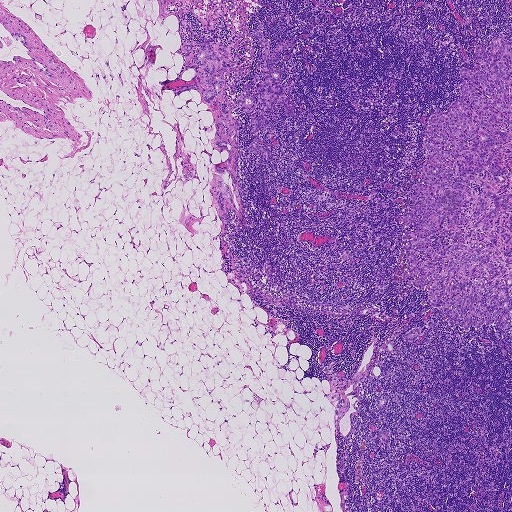
This is a crop of a whole-slide image: an H&E-stained breast-cancer sentinel lymph node section at roughly 2.5× magnification (the crop spans about 1.9 mm).
Question: Does this lymph node field contain metastatic tumour?
Answer: Yes.
Boundaries of four metastatic tumour regions, simplified and listed clockwise, largest first: region 1: (494, 37), (509, 40), (511, 329), (502, 331), (493, 321), (460, 332), (429, 304), (427, 288), (418, 290), (411, 276), (402, 281), (408, 240), (398, 219), (414, 204), (411, 184), (421, 182), (430, 113), (445, 112), (458, 97), (460, 66), (482, 72), (477, 45), (487, 53); region 2: (204, 42), (223, 46), (231, 53), (229, 62), (222, 60), (224, 68), (239, 65), (249, 70), (239, 77), (224, 73), (225, 86), (214, 100), (228, 96), (231, 113), (239, 119), (235, 174), (240, 221), (230, 207), (228, 217), (220, 219), (210, 195), (212, 185), (221, 181), (211, 166), (228, 157), (211, 144), (216, 129), (198, 92), (189, 90), (172, 100), (172, 91), (162, 90), (162, 95), (158, 81), (171, 80), (178, 73), (184, 44), (196, 54); region 3: (259, 24), (271, 51), (280, 41), (295, 44), (280, 52), (273, 67), (284, 68), (284, 86), (295, 82), (283, 96), (292, 100), (297, 107), (306, 111), (313, 116), (314, 117), (307, 121), (310, 114), (296, 107), (294, 116), (285, 116), (273, 105), (266, 119), (279, 145), (268, 146), (268, 161), (248, 151), (254, 139), (272, 143), (266, 130), (251, 133), (252, 113), (241, 110), (236, 96), (251, 80), (257, 102), (253, 79), (263, 61), (252, 32); region 4: (416, 326), (421, 326), (421, 331), (420, 336), (418, 340), (413, 342), (408, 342), (404, 340), (403, 334).
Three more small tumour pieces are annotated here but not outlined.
The annotated tumour makes up about 15% of the crop.